Image:
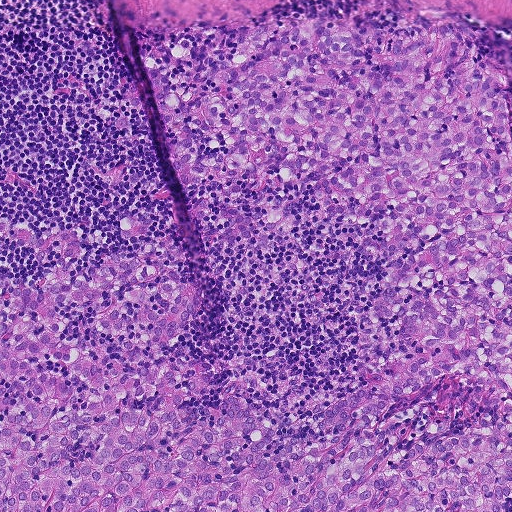
This is a crop of a whole-slide image: an H&E-stained breast-cancer sentinel lymph node section at roughly 10× magnification (the crop spans about 0.46 mm).
Question:
Does this lymph node field contain metastatic tumour?
Answer:
Yes.
One metastatic tumour region; its boundary, reduced to 22 corners and listed clockwise: (456, 22), (511, 119), (511, 511), (0, 511), (0, 266), (64, 270), (32, 230), (80, 234), (69, 277), (120, 251), (202, 288), (164, 352), (269, 452), (430, 352), (371, 310), (382, 220), (288, 168), (178, 180), (183, 133), (228, 150), (200, 105), (245, 38).
Tumour covers about 60% of the frame.